Image:
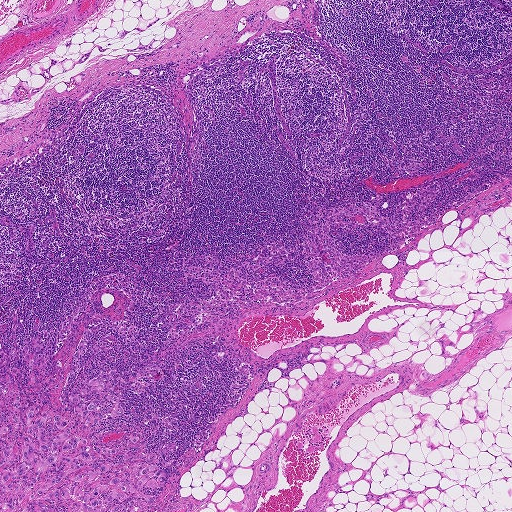
Lymph node section stained with H&E, from a whole-slide image of a breast-cancer sentinel node. Magnification about 2.5×, about 1.9 mm across the frame.
Question:
Which parts of this field are metastatic tumour? Answer with the outline of each region, in pixels.
Answer:
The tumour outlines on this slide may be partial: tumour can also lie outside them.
Boundaries of three metastatic tumour regions, simplified and listed clockwise, largest first: region 1: (0, 381), (17, 389), (19, 420), (26, 422), (32, 407), (34, 419), (46, 412), (61, 415), (72, 435), (94, 447), (99, 456), (73, 475), (113, 461), (116, 466), (99, 479), (106, 482), (134, 460), (121, 457), (128, 446), (113, 455), (100, 448), (136, 431), (140, 440), (132, 450), (154, 453), (158, 470), (175, 458), (162, 486), (134, 494), (157, 499), (138, 511), (0, 511); region 2: (83, 388), (86, 390), (85, 394), (78, 396), (81, 402), (84, 405), (94, 401), (100, 406), (101, 409), (90, 411), (89, 415), (96, 417), (110, 412), (113, 403), (106, 394), (113, 394), (120, 397), (123, 412), (110, 420), (102, 420), (102, 423), (95, 426), (91, 424), (86, 426), (80, 412), (75, 411), (69, 401), (69, 396), (74, 390), (77, 392), (76, 395), (80, 394); region 3: (36, 336), (37, 339), (36, 343), (39, 344), (40, 348), (34, 353), (44, 359), (44, 366), (41, 368), (39, 364), (40, 360), (34, 363), (34, 366), (32, 369), (27, 365), (27, 361), (23, 360), (23, 356), (21, 355), (22, 351), (23, 348), (27, 344), (31, 351), (32, 348), (31, 341), (32, 337).
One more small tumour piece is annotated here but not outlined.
About 5% of the image area is annotated as tumour.